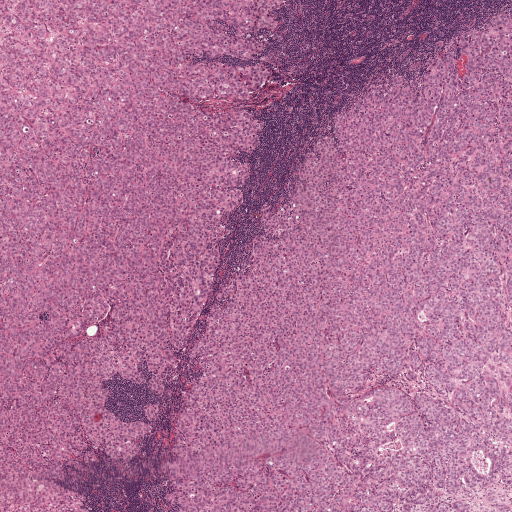
Lymph node section stained with H&E, from a whole-slide image of a breast-cancer sentinel node. Magnification about 2.5×, about 2.0 mm across the frame.
Outlines of two tumour regions, largest first (closed clockwise paths, crop pixels): region 1: (511, 9), (511, 511), (175, 511), (161, 472), (197, 379), (188, 358), (260, 218), (373, 82), (420, 73); region 2: (0, 0), (293, 0), (269, 83), (249, 98), (200, 104), (262, 112), (264, 136), (156, 420), (143, 415), (152, 391), (111, 384), (108, 407), (152, 427), (148, 454), (115, 463), (106, 455), (93, 477), (68, 467), (66, 484), (98, 511), (0, 511).
About 90% of the image area is annotated as tumour.